Question: 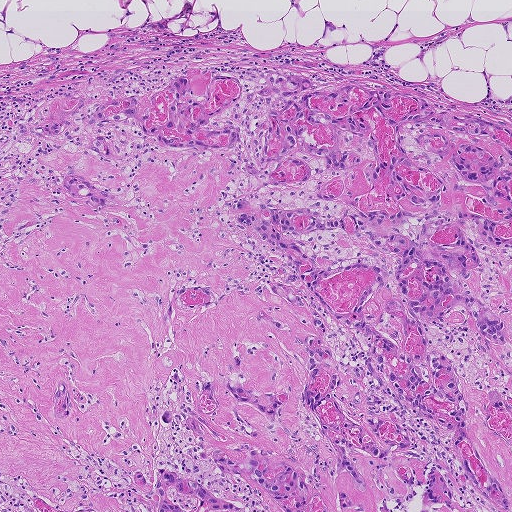
A 0.93-mm field of an H&E-stained sentinel lymph node from a breast-cancer patient (whole-slide image), shown at about 5×.
Roughly what share of this field is metastatic tumour?

Choices:
 (A) about 5% or less
 (B) none: no tumour is outlined
 (C) about 50% or more
 (D) about 10% to 20%
 (E) about 25% to 45%

Answer: (C) about 50% or more
About 80% of the field is tumour.
The outlined metastatic tumour's edge, as a closed clockwise path of 14 points: (196, 67), (214, 69), (212, 78), (271, 69), (326, 92), (396, 86), (437, 112), (509, 128), (511, 511), (0, 511), (0, 160), (18, 123), (67, 92), (151, 93).